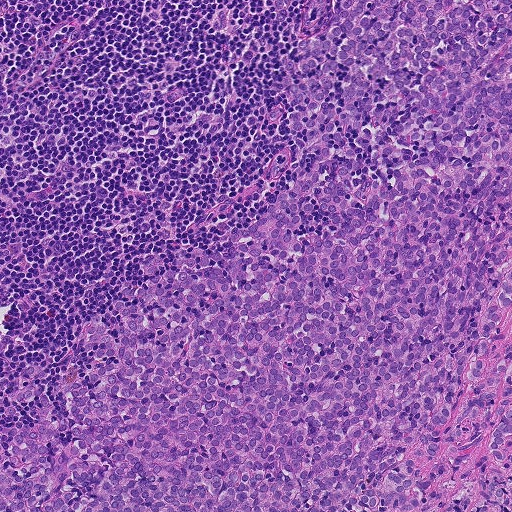
A 0.46-mm field of an H&E-stained sentinel lymph node from a breast-cancer patient (whole-slide image), shown at about 10×.
Boundaries of two metastatic tumour regions, simplified and listed clockwise, largest first: region 1: (511, 0), (511, 511), (0, 511), (0, 374), (29, 362), (49, 374), (63, 418), (68, 366), (96, 312), (115, 340), (110, 301), (130, 308), (137, 298), (121, 283), (145, 286), (144, 261), (166, 252), (214, 249), (329, 157), (332, 146), (298, 154), (278, 78), (307, 6); region 2: (291, 0), (288, 8), (286, 20), (275, 24), (275, 14), (277, 1).
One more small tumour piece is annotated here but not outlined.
The annotated tumour makes up about 65% of the crop.